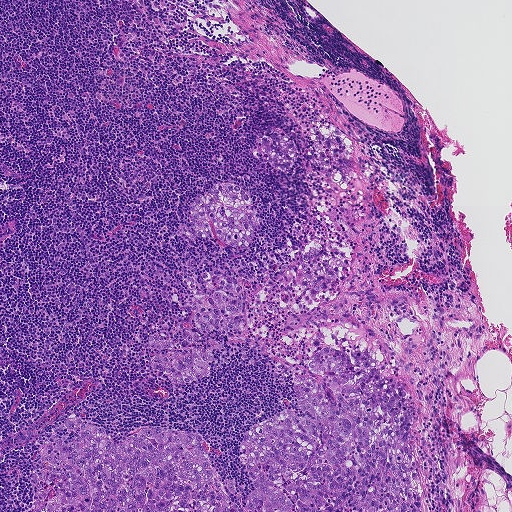
A 0.93-mm field of an H&E-stained sentinel lymph node from a breast-cancer patient (whole-slide image), shown at about 5×.
Outlines of three tumour regions, largest first (closed clockwise paths, crop pixels): region 1: (315, 115), (353, 140), (369, 210), (352, 272), (336, 299), (300, 317), (359, 330), (406, 386), (421, 508), (244, 511), (238, 494), (244, 504), (254, 489), (238, 448), (251, 426), (300, 410), (291, 373), (221, 335), (209, 375), (186, 385), (145, 365), (152, 334), (183, 340), (174, 321), (190, 316), (187, 277), (207, 295), (203, 271), (264, 283), (312, 236), (355, 246), (307, 220), (315, 186), (298, 157), (282, 171), (255, 158), (268, 126), (309, 160); region 2: (73, 415), (102, 428), (115, 442), (142, 428), (168, 428), (200, 433), (217, 475), (236, 483), (233, 495), (224, 487), (236, 509), (28, 511), (37, 490), (29, 475), (40, 444); region 3: (219, 183), (234, 184), (248, 192), (256, 220), (253, 239), (247, 247), (236, 250), (219, 241), (215, 236), (206, 239), (185, 226), (191, 221), (189, 210), (192, 201), (200, 195), (209, 193), (211, 188).
About 25% of this field is tumour.